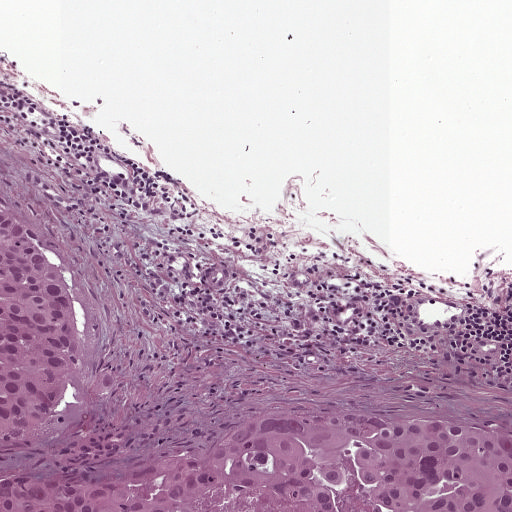
This is a crop of a whole-slide image: an H&E-stained breast-cancer sentinel lymph node section at roughly 10× magnification (the crop spans about 0.5 mm).
One metastatic tumour region; its boundary, reduced to 8 corners and listed clockwise: (0, 190), (82, 282), (110, 351), (64, 457), (248, 419), (511, 417), (511, 511), (0, 511).
About 25% of this field is tumour.